Question: 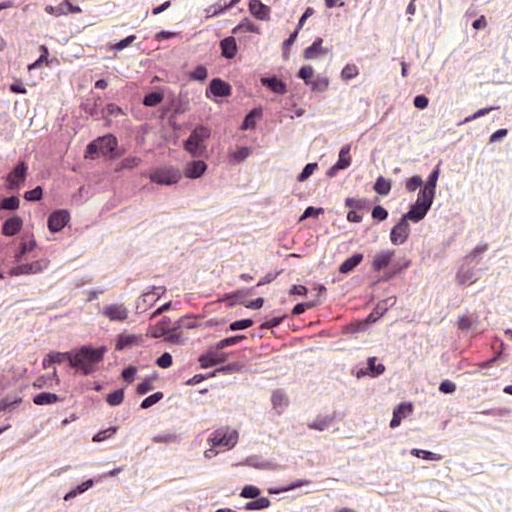
Which magnification is this H&E lymph node field most likely shown at?

Choices:
 (A) about 20×
 (B) about 2.5×
 (C) about 10×
 (D) about 40×
 (E) about 5×

Answer: (D) about 40×
H&E-stained section of a sentinel lymph node (breast cancer), from a whole-slide image, viewed at about 40×: the field is about 0.12 mm across.
Metastatic tumour outline, simplified to 9 points and listed clockwise in crop pixels (x, y): (259, 0), (313, 70), (319, 101), (295, 129), (185, 195), (88, 281), (0, 291), (0, 133), (190, 10).
About 20% of the image area is annotated as tumour.